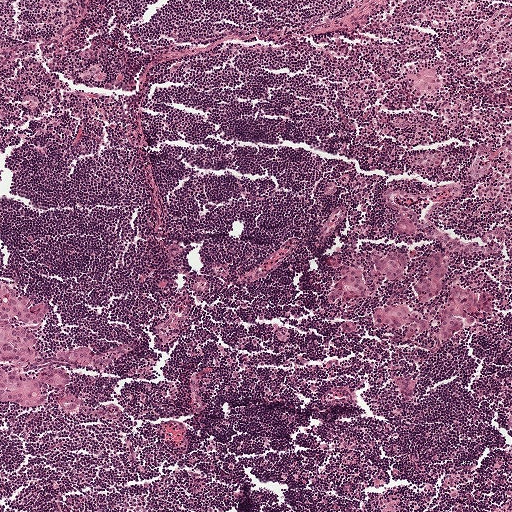
A 1-mm field of an H&E-stained sentinel lymph node from a breast-cancer patient (whole-slide image), shown at about 5×.
Metastatic tumour is annotated in this field.
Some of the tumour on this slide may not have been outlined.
Outlines of eight tumour regions, largest first (closed clockwise paths, crop pixels): region 1: (0, 275), (35, 297), (50, 300), (45, 319), (38, 325), (31, 326), (38, 336), (35, 344), (40, 355), (24, 364), (23, 370), (59, 363), (71, 369), (74, 375), (73, 384), (68, 388), (58, 388), (53, 384), (46, 386), (48, 397), (41, 402), (2, 401); region 2: (469, 286), (486, 292), (490, 295), (492, 306), (487, 315), (480, 315), (474, 310), (468, 311), (466, 316), (474, 318), (476, 324), (459, 332), (447, 341), (442, 341), (438, 339), (437, 336), (439, 319), (447, 298), (453, 289); region 3: (438, 249), (445, 252), (447, 277), (436, 298), (430, 303), (420, 303), (412, 296), (413, 286), (418, 273), (430, 253); region 4: (390, 306), (406, 306), (432, 320), (436, 325), (435, 329), (431, 333), (419, 334), (410, 338), (407, 334), (411, 325), (398, 330), (383, 327), (374, 320), (376, 308); region 5: (357, 262), (364, 264), (369, 280), (369, 299), (350, 299), (336, 304), (328, 304), (325, 302), (328, 291), (346, 275), (351, 264); region 6: (399, 248), (408, 253), (406, 279), (389, 282), (379, 276), (369, 260), (370, 249), (376, 252); region 7: (85, 346), (94, 350), (95, 352), (94, 363), (89, 366), (65, 362), (56, 358), (58, 352), (76, 350); region 8: (398, 378), (408, 378), (416, 381), (415, 396), (412, 401), (407, 401), (402, 399), (394, 383), (394, 380).
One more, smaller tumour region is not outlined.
The annotated tumour makes up about 5% of the crop.